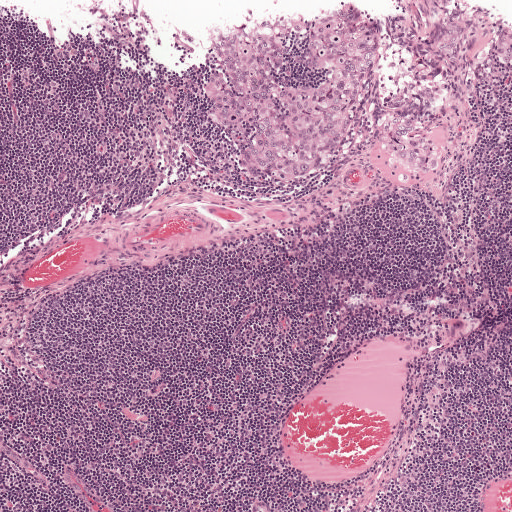
H&E-stained section of a sentinel lymph node (breast cancer), from a whole-slide image, viewed at about 5×: the field is about 1 mm across.
Outlines of five tumour regions, largest first (closed clockwise paths, crop pixels): region 1: (339, 2), (359, 2), (375, 14), (378, 52), (343, 146), (332, 164), (297, 181), (279, 188), (259, 186), (244, 173), (220, 142), (201, 85), (210, 47), (242, 22); region 2: (430, 85), (438, 90), (440, 102), (433, 112), (421, 116), (414, 126), (433, 140), (442, 162), (412, 185), (398, 184), (389, 172), (384, 159), (390, 130), (382, 121), (380, 109), (384, 96), (393, 90), (405, 86); region 3: (457, 7), (464, 15), (464, 52), (461, 63), (449, 63), (438, 58), (433, 47), (440, 24); region 4: (503, 26), (511, 29), (511, 62), (509, 64), (500, 60), (494, 52), (497, 33); region 5: (470, 80), (474, 84), (474, 96), (470, 98), (464, 89), (466, 82).
The annotated tumour makes up about 10% of the crop.